Image:
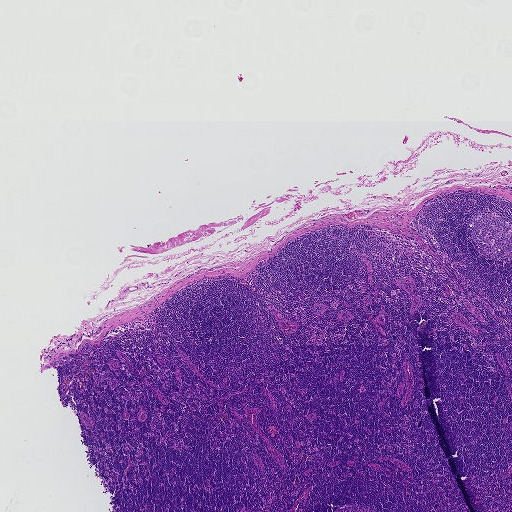
Lymph node section stained with H&E, from a whole-slide image of a breast-cancer sentinel node. Magnification about 2.5×, about 1.9 mm across the frame.
Question:
Does this lymph node field contain metastatic tumour?
Answer:
No: no metastatic tumour is outlined anywhere in this field.